Image:
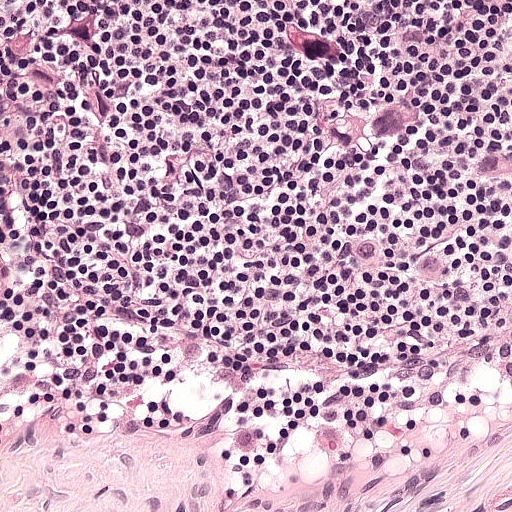
Lymph node section stained with H&E, from a whole-slide image of a breast-cancer sentinel node. Magnification about 20×, about 0.25 mm across the frame.
Question:
Describe where the metastatic carcinoma lies in this crop.
Answer:
Metastatic tumour outline, simplified to 8 points and listed clockwise in crop pixels (x, y): (6, 0), (511, 0), (511, 296), (424, 285), (359, 254), (288, 194), (248, 122), (186, 62).
The annotated tumour makes up about 30% of the crop.